Lymph node section stained with H&E, from a whole-slide image of a breast-cancer sentinel node. Magnification about 20×, about 0.23 mm across the frame.
Image:
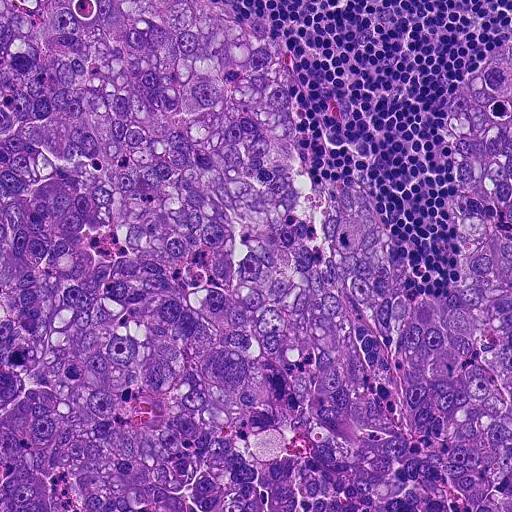
Question:
Which parts of this field are metastatic tumour?
Answer:
The outlined metastatic tumour's edge, as a closed clockwise path of 17 points: (0, 0), (224, 0), (259, 25), (294, 70), (304, 158), (321, 182), (349, 175), (371, 194), (392, 278), (412, 298), (440, 295), (464, 276), (436, 130), (444, 101), (508, 40), (511, 511), (0, 511).
Tumour covers about 85% of the frame.